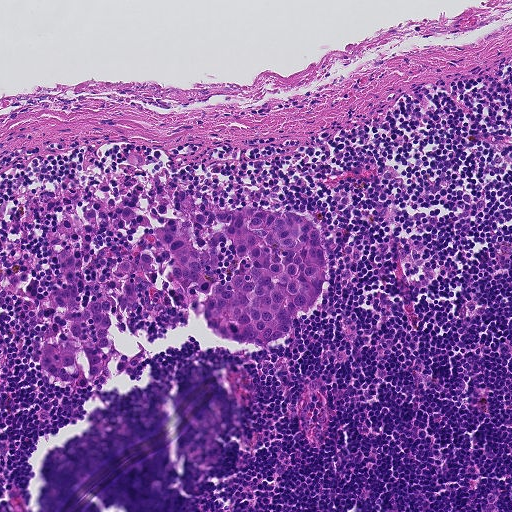
A 0.46-mm field of an H&E-stained sentinel lymph node from a breast-cancer patient (whole-slide image), shown at about 10×.
The outlined metastatic tumour's edge, as a closed clockwise path of 23 points: (185, 194), (202, 213), (314, 221), (321, 291), (289, 334), (267, 347), (206, 327), (194, 310), (109, 313), (120, 352), (143, 354), (133, 377), (86, 387), (49, 377), (38, 354), (62, 274), (55, 249), (76, 258), (82, 308), (134, 242), (118, 213), (177, 213), (173, 196).
Tumour covers about 10% of the frame.